H&E-stained section of a sentinel lymph node (breast cancer), from a whole-slide image, viewed at about 2.5×: the field is about 2.0 mm across.
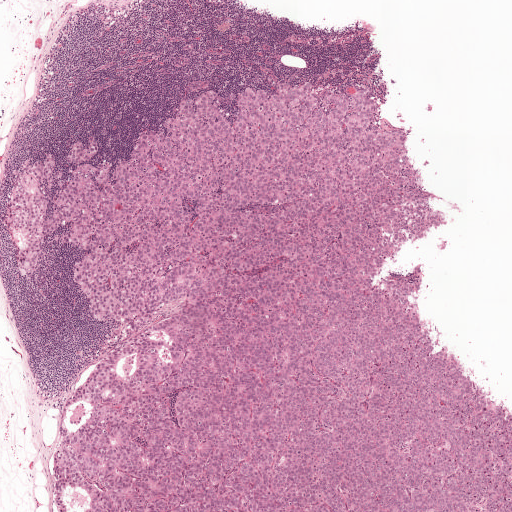
Tumour region outline (a closed clockwise path, crop pixels): (370, 86), (412, 126), (446, 226), (385, 278), (424, 268), (449, 346), (511, 400), (511, 511), (58, 511), (62, 411), (119, 325), (74, 289), (72, 224), (20, 275), (13, 166), (49, 152), (66, 179), (76, 142), (115, 159), (206, 90), (232, 126), (231, 92).
The annotated tumour makes up about 60% of the crop.